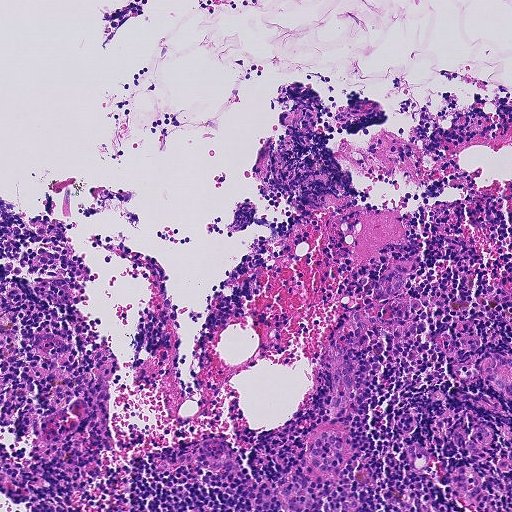
Lymph node section stained with H&E, from a whole-slide image of a breast-cancer sentinel node. Magnification about 10×, about 0.46 mm across the frame.
Question: Is there metastatic carcinoma in this field?
Answer: No. No metastatic tumour is outlined in this field.